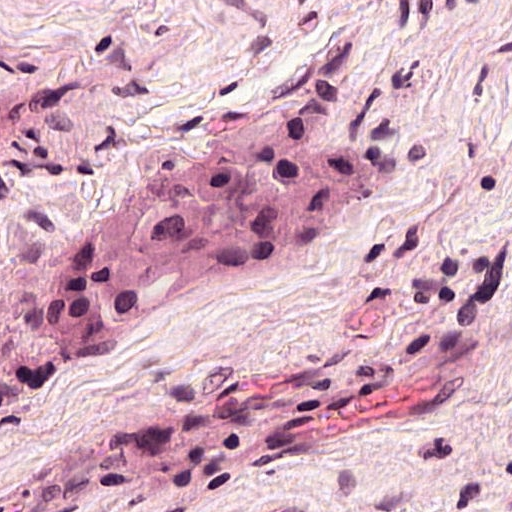
Lymph node section stained with H&E, from a whole-slide image of a breast-cancer sentinel node. Magnification about 40×, about 0.12 mm across the frame.
Question: Where is the metastatic tumour in this field?
Answer: Tumour region outline (a closed clockwise path, crop pixels): (323, 73), (380, 151), (386, 182), (362, 210), (252, 276), (155, 362), (118, 372), (37, 366), (12, 312), (43, 235), (93, 191), (257, 91).
The annotated tumour makes up about 25% of the crop.